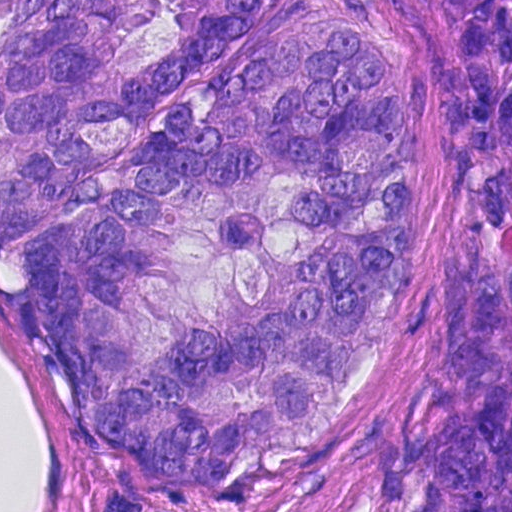
H&E-stained section of a sentinel lymph node (breast cancer), from a whole-slide image, viewed at about 40×: the field is about 0.12 mm across.
Two metastatic tumour regions, each outlined as a closed clockwise path in crop pixels (x, y), largest first: region 1: (18, 0), (320, 0), (387, 46), (412, 91), (420, 195), (367, 397), (302, 482), (251, 496), (172, 488), (86, 431), (28, 345), (0, 300), (0, 22); region 2: (440, 0), (511, 0), (511, 511), (381, 511), (386, 462), (438, 347), (457, 207), (440, 79), (452, 49).
The annotated tumour makes up about 80% of the crop.